Question: 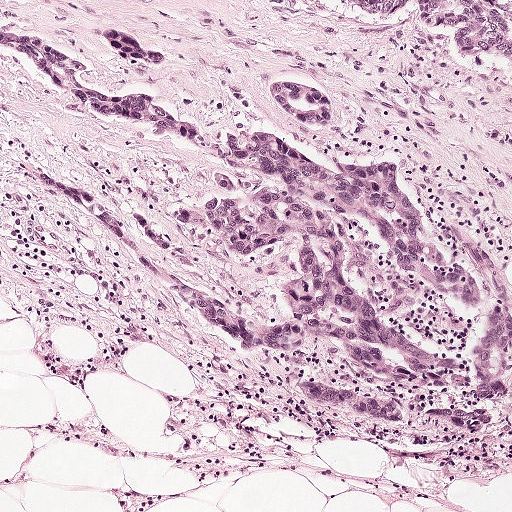
About what magnification does this crop show?

Choices:
 (A) about 10×
 (B) about 20×
 (C) about 40×
 (D) about 5×
 (E) about 2.5×

Answer: (A) about 10×
A 0.5-mm field of an H&E-stained sentinel lymph node from a breast-cancer patient (whole-slide image), shown at about 10×.